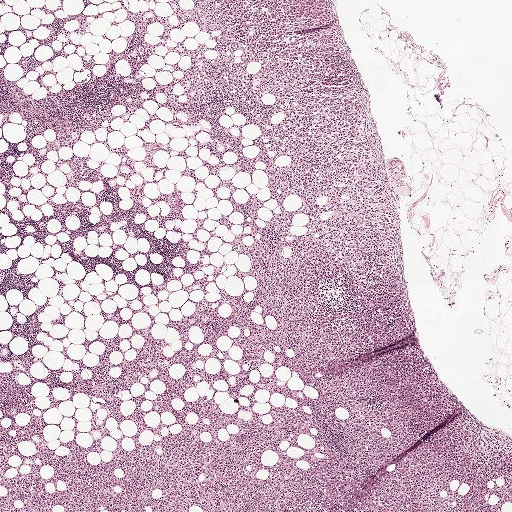
A 2.0-mm field of an H&E-stained sentinel lymph node from a breast-cancer patient (whole-slide image), shown at about 2.5×.
This field holds annotated metastatic tumour.
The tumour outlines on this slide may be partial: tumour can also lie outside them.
Boundaries of two metastatic tumour regions, simplified and listed clockwise, largest first: region 1: (309, 246), (326, 248), (336, 266), (335, 273), (317, 288), (322, 302), (329, 310), (353, 319), (362, 331), (363, 342), (319, 366), (295, 374), (292, 371), (294, 350), (279, 345), (277, 324), (272, 313), (265, 309), (263, 296), (281, 261); region 2: (313, 468), (320, 470), (336, 494), (345, 503), (363, 511), (240, 511), (249, 497), (280, 472).
About 5% of the image area is annotated as tumour.